Question: 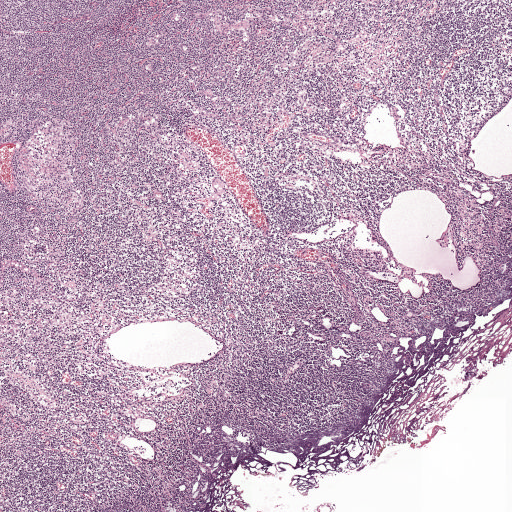
Which magnification is this H&E lymph node field most likely shown at?

Choices:
 (A) about 20×
 (B) about 10×
 (C) about 40×
 (D) about 2.5×
 (E) about 5×

Answer: (D) about 2.5×
Lymph node section stained with H&E, from a whole-slide image of a breast-cancer sentinel node. Magnification about 2.5×, about 2.0 mm across the frame.